A 1-mm field of an H&E-stained sentinel lymph node from a breast-cancer patient (whole-slide image), shown at about 5×.
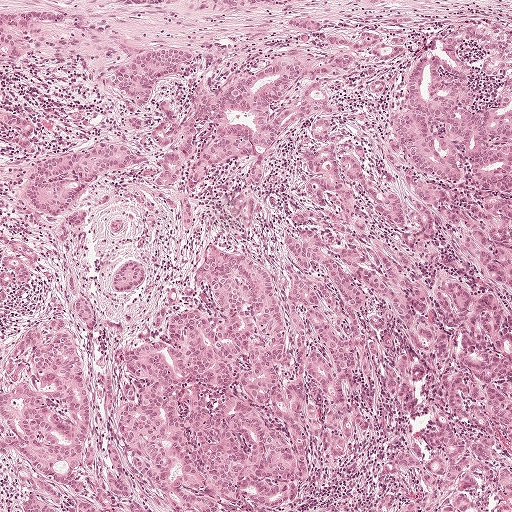
This field holds annotated metastatic tumour.
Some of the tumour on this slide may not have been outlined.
Tumour region outline (a closed clockwise path, crop pixels): (228, 248), (261, 265), (281, 305), (280, 264), (300, 270), (318, 291), (324, 326), (351, 348), (358, 435), (342, 460), (311, 446), (307, 495), (293, 511), (181, 511), (118, 435), (121, 383), (134, 376), (127, 351), (136, 339), (161, 336), (192, 299), (202, 250).
The annotated tumour makes up about 15% of the crop.